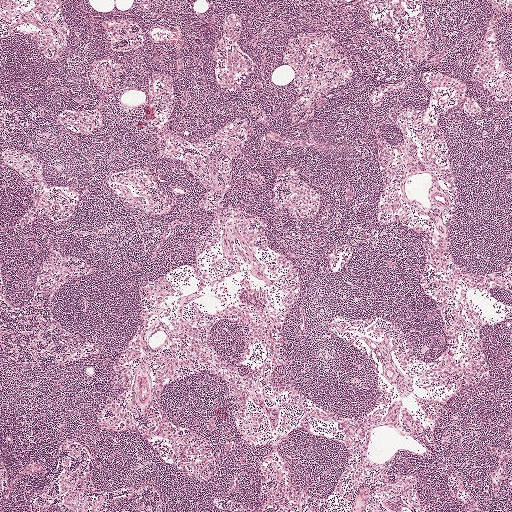
This is a crop of a whole-slide image: an H&E-stained breast-cancer sentinel lymph node section at roughly 2.5× magnification (the crop spans about 2.0 mm).